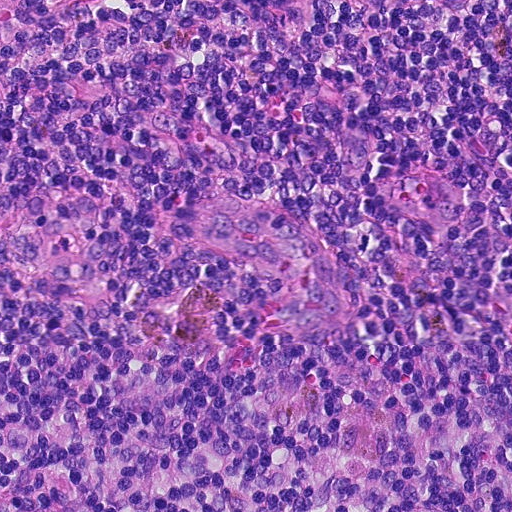
Lymph node section stained with H&E, from a whole-slide image of a breast-cancer sentinel node. Magnification about 20×, about 0.23 mm across the frame.
Question: Is there metastatic carcinoma in this field?
Answer: No, this field holds no outlined metastasis.